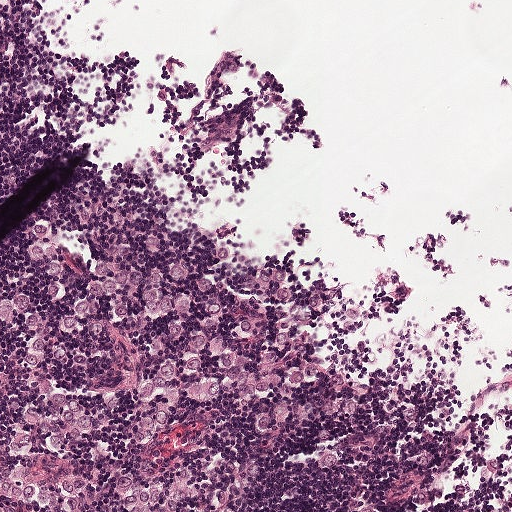
This is a crop of a whole-slide image: an H&E-stained breast-cancer sentinel lymph node section at roughly 10× magnification (the crop spans about 0.5 mm).
Metastatic tumour is annotated in this field.
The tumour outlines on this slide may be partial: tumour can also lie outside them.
Metastatic tumour outline, simplified to 10 points and listed clockwise in crop pixels (x, y): (0, 221), (114, 254), (105, 248), (206, 265), (297, 324), (337, 368), (253, 510), (0, 511), (0, 255), (27, 233).
The annotated tumour makes up about 30% of the crop.